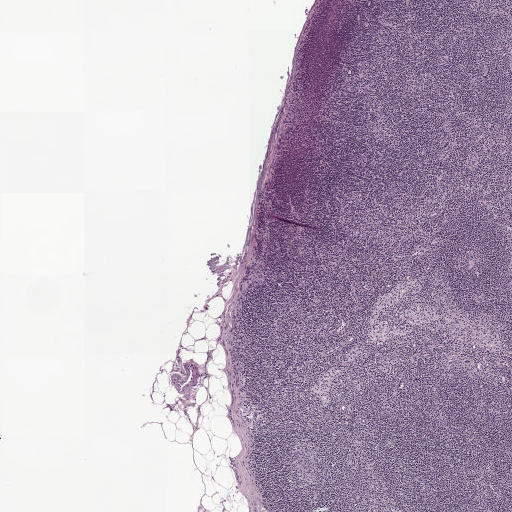
H&E-stained section of a sentinel lymph node (breast cancer), from a whole-slide image, viewed at about 2.5×: the field is about 2.0 mm across.
One metastatic tumour region; its boundary, reduced to 11 corners and listed clockwise: (262, 260), (266, 262), (266, 266), (263, 283), (261, 286), (258, 284), (256, 280), (251, 284), (242, 287), (246, 276), (258, 261).
Under 5% of the image area is annotated as tumour.